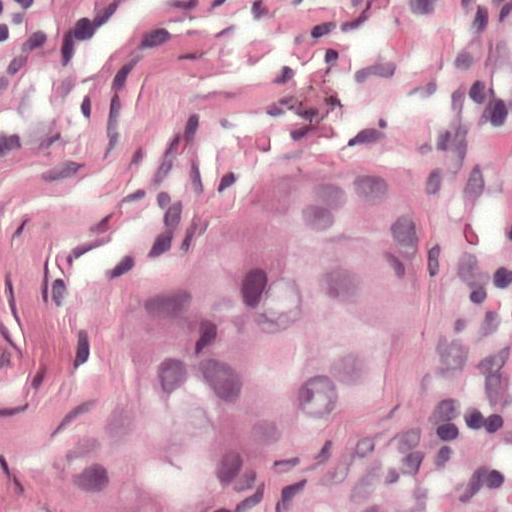
H&E-stained section of a sentinel lymph node (breast cancer), from a whole-slide image, viewed at about 40×: the field is about 0.12 mm across.
Question: Trace the edge of each tumour region in this crop, as (x, y) pixel points.
Answer: Metastatic tumour outline, simplified to 11 points and listed clockwise in crop pixels (x, y): (366, 150), (418, 173), (436, 262), (432, 367), (363, 448), (234, 511), (104, 511), (46, 464), (75, 385), (125, 328), (148, 275).
About 35% of this field is tumour.